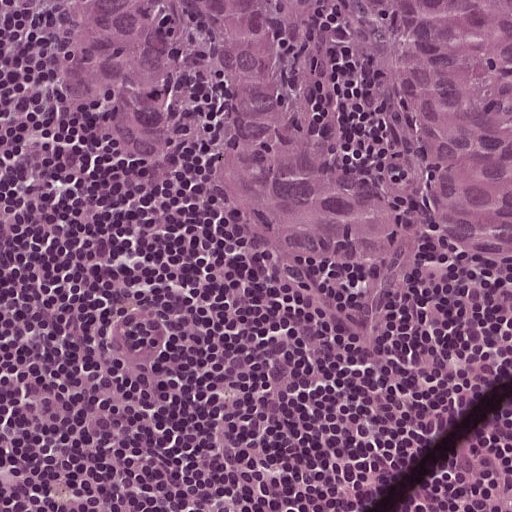
This is a crop of a whole-slide image: an H&E-stained breast-cancer sentinel lymph node section at roughly 20× magnification (the crop spans about 0.25 mm).
Two metastatic tumour regions, each outlined as a closed clockwise path in crop pixels (x, y), largest first: region 1: (53, 0), (511, 0), (511, 270), (450, 264), (428, 241), (317, 287), (244, 267), (211, 200), (207, 90), (140, 186), (75, 142), (44, 74); region 2: (0, 0), (37, 0), (32, 9), (0, 47).
About 40% of the image area is annotated as tumour.